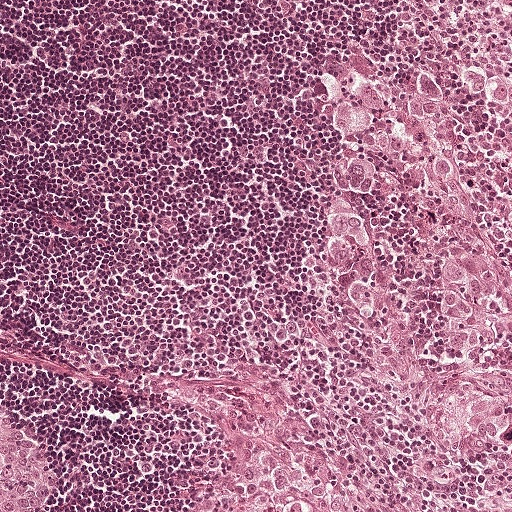
Lymph node section stained with H&E, from a whole-slide image of a breast-cancer sentinel node. Magnification about 10×, about 0.5 mm across the frame.
Question: Is any metastatic breast cancer visible in this crop?
Answer: Yes.
Two metastatic tumour regions, each outlined as a closed clockwise path in crop pixels (x, y), largest first: region 1: (360, 29), (437, 29), (511, 48), (511, 511), (182, 511), (218, 472), (211, 396), (229, 372), (262, 376), (360, 453), (389, 450), (349, 355), (326, 251), (319, 64), (329, 44); region 2: (0, 393), (14, 400), (33, 428), (50, 463), (65, 511), (0, 511).
About 40% of the image area is annotated as tumour.